Question: 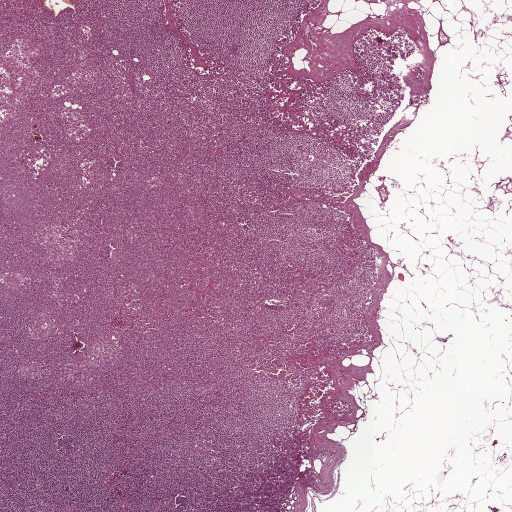
Which magnification is this H&E lymph node field most likely shown at?

Choices:
 (A) about 2.5×
 (B) about 20×
 (C) about 5×
 (D) about 40×
 (E) about 10×

Answer: (A) about 2.5×
Lymph node section stained with H&E, from a whole-slide image of a breast-cancer sentinel node. Magnification about 2.5×, about 2.0 mm across the frame.
Tumour region outline (a closed clockwise path, crop pixels): (292, 428), (310, 430), (308, 454), (310, 460), (303, 460), (301, 464), (289, 498), (289, 511), (232, 511), (228, 502), (242, 479), (250, 470), (270, 465), (279, 451), (279, 443), (290, 436).
Under 5% of this field is tumour.